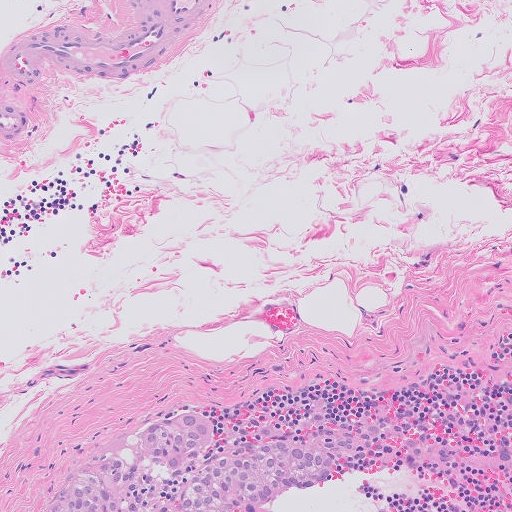
A 0.51-mm field of an H&E-stained sentinel lymph node from a breast-cancer patient (whole-slide image), shown at about 10×.
The outlined metastatic tumour's edge, as a closed clockwise path of 18 points: (198, 407), (215, 425), (214, 440), (222, 451), (237, 449), (256, 428), (271, 426), (283, 436), (344, 441), (347, 470), (338, 483), (252, 511), (169, 511), (178, 474), (142, 511), (39, 511), (95, 450), (167, 410).
Tumour covers about 10% of the frame.